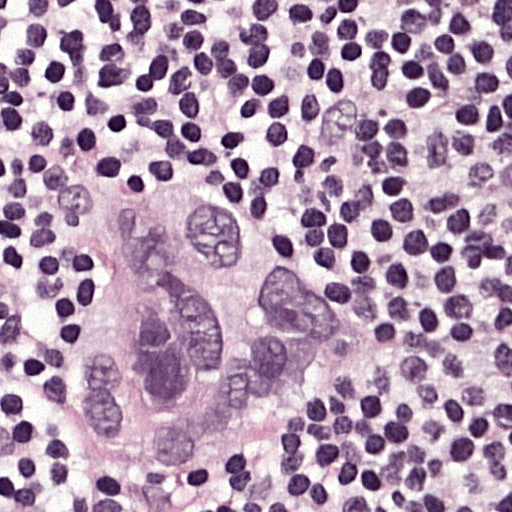
This is a crop of a whole-slide image: an H&E-stained breast-cancer sentinel lymph node section at roughly 40× magnification (the crop spans about 0.12 mm).
Question: Which parts of this field are metastatic tumour?
Answer: One metastatic tumour region; its boundary, reduced to 11 corners and listed clockwise: (151, 167), (337, 272), (384, 314), (392, 371), (364, 416), (256, 481), (164, 477), (62, 422), (40, 377), (53, 331), (105, 205).
Tumour covers about 30% of the frame.